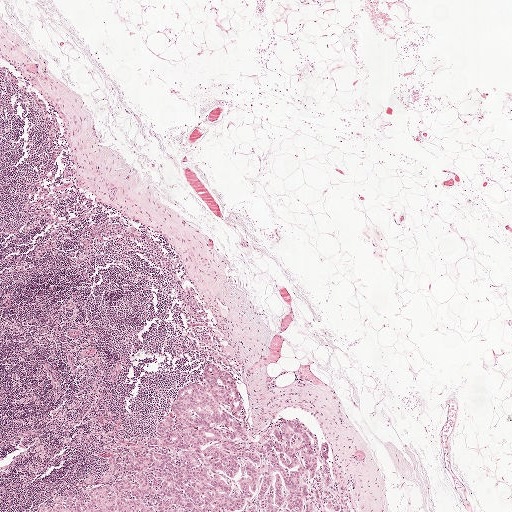
A 2.0-mm field of an H&E-stained sentinel lymph node from a breast-cancer patient (whole-slide image), shown at about 2.5×.
One metastatic tumour region; its boundary, reduced to 22 corners and listed clockwise: (213, 364), (232, 377), (250, 441), (260, 443), (291, 420), (315, 438), (319, 452), (328, 445), (340, 511), (37, 510), (54, 508), (60, 494), (89, 503), (80, 490), (101, 486), (83, 479), (100, 478), (117, 454), (144, 450), (175, 392), (203, 384), (206, 366).
About 10% of this field is tumour.